Question: 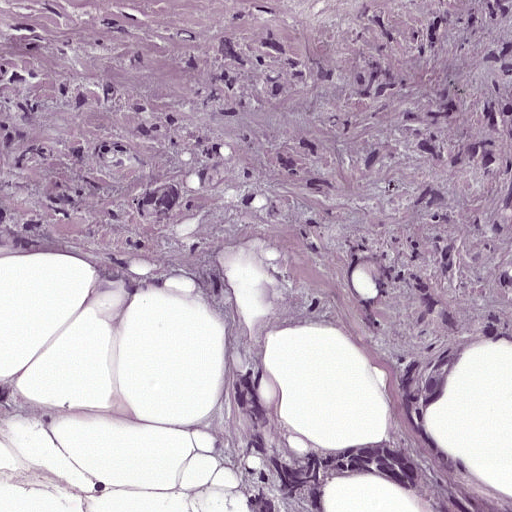
Which magnification is this H&E lymph node field most likely shown at?

Choices:
 (A) about 20×
 (B) about 2.5×
 (C) about 10×
 (D) about 40×
 (E) about 5×

Answer: (A) about 20×
A 0.25-mm field of an H&E-stained sentinel lymph node from a breast-cancer patient (whole-slide image), shown at about 20×.
Outlines of two tumour regions, largest first (closed clockwise paths, crop pixels): region 1: (401, 0), (511, 0), (511, 336), (472, 344), (425, 426), (435, 451), (396, 413), (403, 366), (428, 331), (354, 224), (332, 82); region 2: (230, 359), (257, 362), (276, 387), (269, 432), (306, 444), (391, 439), (436, 457), (436, 492), (398, 488), (356, 473), (326, 496), (323, 511), (244, 511), (228, 418).
The annotated tumour makes up about 25% of the crop.